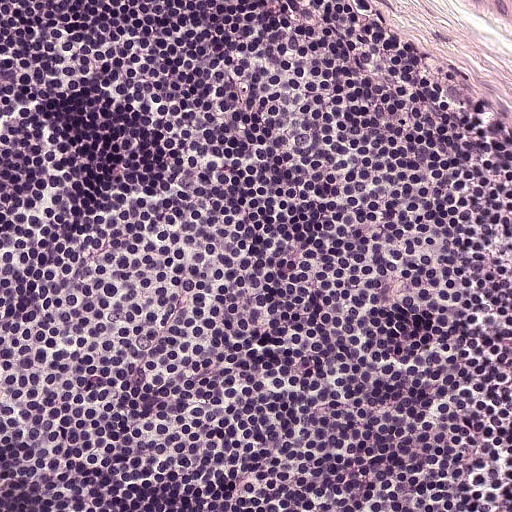
A 0.25-mm field of an H&E-stained sentinel lymph node from a breast-cancer patient (whole-slide image), shown at about 20×.